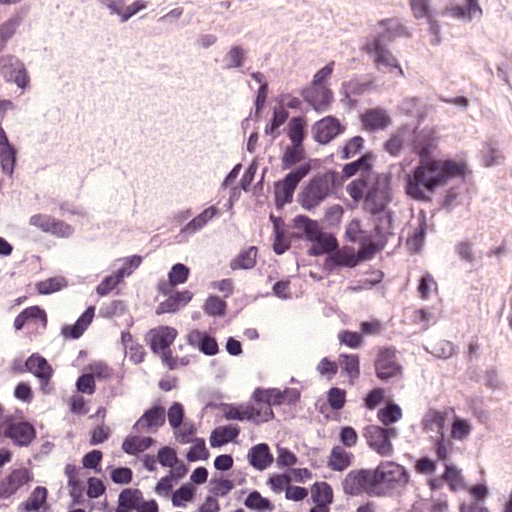
A 0.12-mm field of an H&E-stained sentinel lymph node from a breast-cancer patient (whole-slide image), shown at about 40×.
The outlined metastatic tumour's edge, as a closed clockwise path of 13 points: (395, 84), (442, 94), (445, 149), (440, 168), (407, 203), (395, 255), (362, 275), (317, 262), (278, 231), (274, 151), (303, 111), (325, 101), (360, 103).
About 10% of this field is tumour.